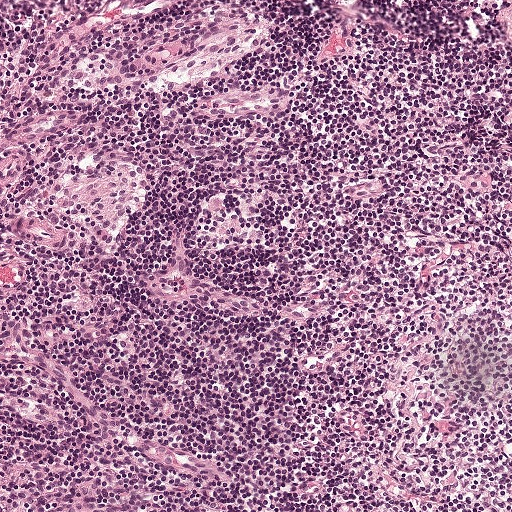
Lymph node section stained with H&E, from a whole-slide image of a breast-cancer sentinel node. Magnification about 10×, about 0.5 mm across the frame.
Question: Is there metastatic carcinoma in this field?
Answer: No. No metastatic tumour is outlined in this field.